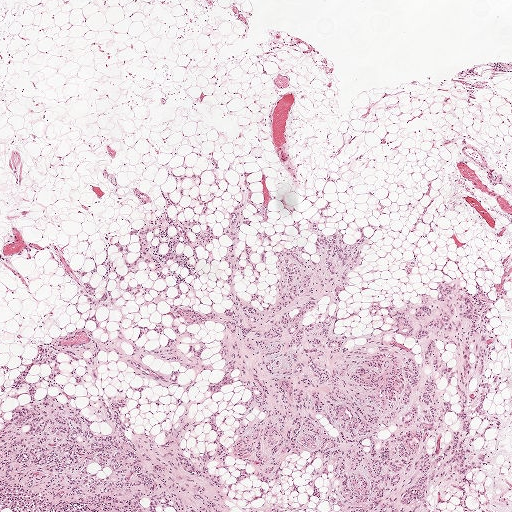
H&E-stained section of a sentinel lymph node (breast cancer), from a whole-slide image, viewed at about 2.5×: the field is about 2.0 mm across.
Boundaries of seven metastatic tumour regions, simplified and listed clockwise, largest first: region 1: (243, 187), (268, 220), (243, 209), (235, 253), (261, 276), (236, 289), (274, 303), (274, 252), (318, 262), (306, 228), (327, 200), (324, 233), (366, 231), (343, 349), (381, 323), (374, 301), (441, 280), (481, 301), (500, 340), (488, 420), (470, 422), (487, 459), (467, 495), (434, 487), (436, 511), (21, 496), (0, 487), (0, 432), (93, 312), (95, 334), (152, 349), (165, 336), (134, 332), (170, 308), (230, 309), (221, 229); region 2: (160, 190), (169, 193), (172, 221), (198, 219), (191, 232), (212, 225), (219, 238), (208, 245), (214, 255), (208, 266), (203, 246), (197, 247), (196, 262), (183, 243), (176, 245), (200, 273), (188, 298), (180, 283), (177, 300), (178, 289), (171, 286), (166, 303), (154, 306), (149, 302), (166, 287), (164, 280), (147, 272), (146, 261), (128, 273), (113, 245), (116, 240), (129, 244), (126, 261), (136, 261), (141, 248), (128, 231), (162, 213); region 3: (107, 254), (109, 262), (114, 266), (117, 272), (123, 276), (131, 285), (135, 286), (138, 282), (139, 282), (148, 286), (149, 288), (149, 290), (146, 294), (138, 293), (133, 295), (126, 294), (124, 293), (123, 290), (126, 285), (126, 282), (126, 281), (118, 281), (115, 274), (114, 273), (110, 274), (108, 280), (105, 283), (104, 280), (101, 278), (103, 271), (103, 267), (100, 266), (106, 258); region 4: (79, 270), (86, 273), (82, 279), (85, 282), (91, 284), (94, 288), (94, 297), (97, 297), (100, 295), (105, 284), (108, 288), (112, 290), (112, 295), (104, 299), (100, 304), (93, 304), (89, 303), (87, 300), (83, 288), (76, 276), (77, 271); region 5: (408, 261), (414, 262), (414, 267), (411, 270), (413, 273), (408, 276), (406, 276), (405, 272), (402, 269); region 6: (263, 230), (266, 233), (271, 236), (272, 241), (270, 241), (256, 238), (256, 234), (259, 232), (263, 231); region 7: (264, 250), (266, 250), (267, 250), (267, 252), (265, 255), (266, 263), (262, 265), (260, 265), (260, 259), (259, 253).
Tumour covers about 40% of the frame.